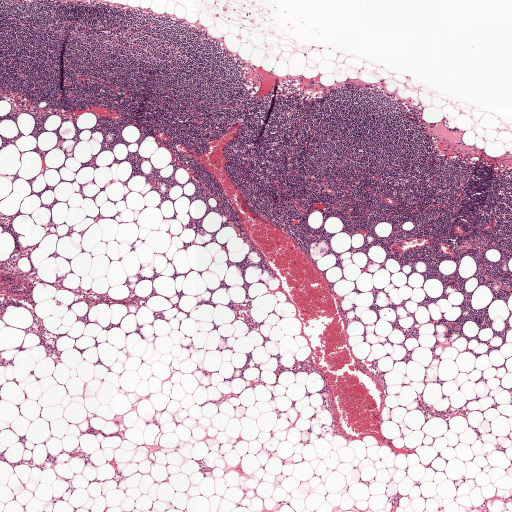
H&E-stained section of a sentinel lymph node (breast cancer), from a whole-slide image, viewed at about 2.5×: the field is about 2.0 mm across.